Image:
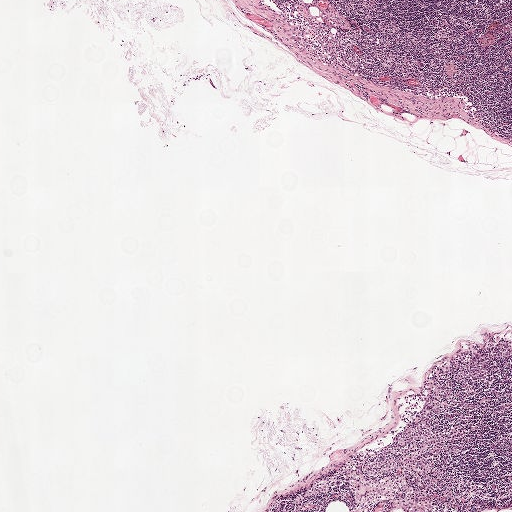
Lymph node section stained with H&E, from a whole-slide image of a breast-cancer sentinel node. Magnification about 2.5×, about 2.0 mm across the frame.
Question:
Where is the metastatic tumour in this field?
Answer:
The outlined metastatic tumour's edge, as a closed clockwise path of 22 points: (511, 337), (511, 360), (490, 368), (487, 384), (477, 393), (480, 411), (474, 418), (472, 439), (448, 465), (447, 483), (442, 494), (428, 493), (401, 476), (358, 475), (352, 470), (352, 462), (373, 455), (399, 431), (417, 408), (427, 379), (448, 350), (460, 345).
Tumour covers about 5% of the frame.